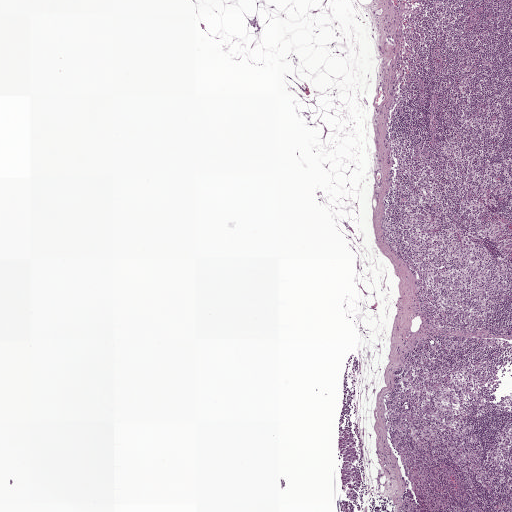
H&E-stained section of a sentinel lymph node (breast cancer), from a whole-slide image, viewed at about 2.5×: the field is about 2.0 mm across.
One metastatic tumour region; its boundary, reduced to 16 corners and listed clockwise: (348, 426), (355, 434), (357, 440), (359, 458), (355, 465), (362, 476), (362, 482), (353, 491), (354, 500), (346, 499), (347, 488), (339, 481), (339, 470), (341, 463), (338, 432), (342, 427).
Tumour covers under 5% of the frame.